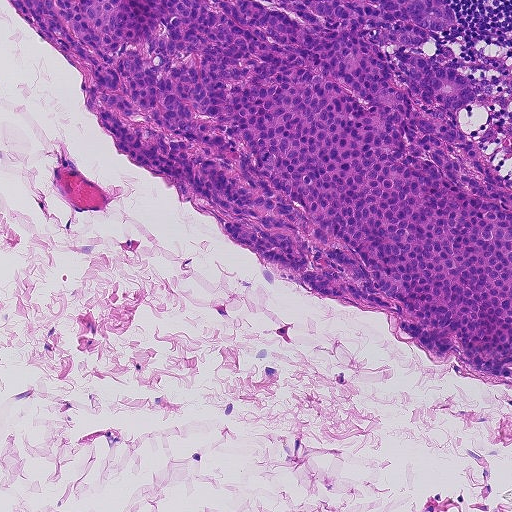
Lymph node section stained with H&E, from a whole-slide image of a breast-cancer sentinel node. Magnification about 10×, about 0.46 mm across the frame.
Metastatic tumour outline, simplified to 17 points and listed clockwise in crop pixels (x, y): (7, 0), (449, 0), (450, 34), (431, 33), (480, 94), (458, 122), (508, 181), (511, 385), (462, 372), (456, 352), (436, 365), (377, 310), (262, 270), (208, 214), (126, 162), (80, 100), (70, 63).
Tumour covers about 40% of the frame.